Question: 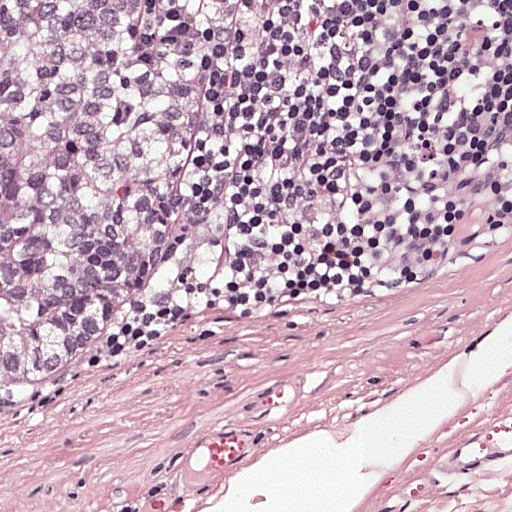
This is a crop of a whole-slide image: an H&E-stained breast-cancer sentinel lymph node section at roughly 20× magnification (the crop spans about 0.25 mm).
About how much of this crop is taken up by metastatic carcinoma?

Choices:
 (A) about 25% to 45%
 (B) none: no tumour is outlined
 (C) about 5% or less
 (D) about 50% or more
 (E) about 10% to 20%

Answer: (A) about 25% to 45%
About 30% of the field is tumour.
Tumour region outline (a closed clockwise path, crop pixels): (0, 0), (265, 0), (234, 150), (207, 185), (175, 262), (124, 331), (0, 407).